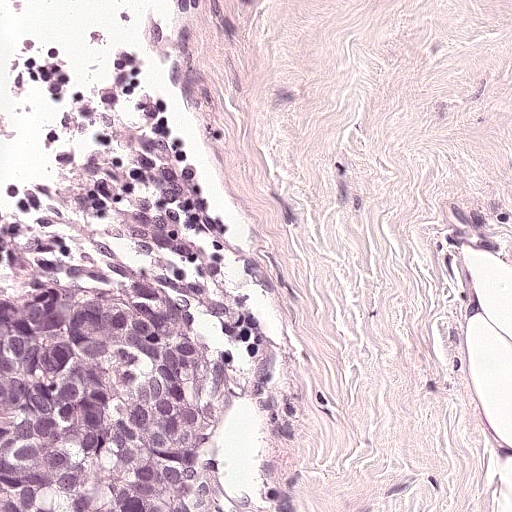
H&E-stained section of a sentinel lymph node (breast cancer), from a whole-slide image, viewed at about 20×: the field is about 0.25 mm across.
Metastatic tumour outline, simplified to 14 points and listed clockwise in crop pixels (x, y): (171, 170), (210, 194), (224, 228), (206, 337), (242, 392), (220, 459), (220, 510), (0, 511), (0, 283), (8, 260), (29, 236), (65, 220), (118, 245), (146, 242).
Tumour covers about 25% of the frame.